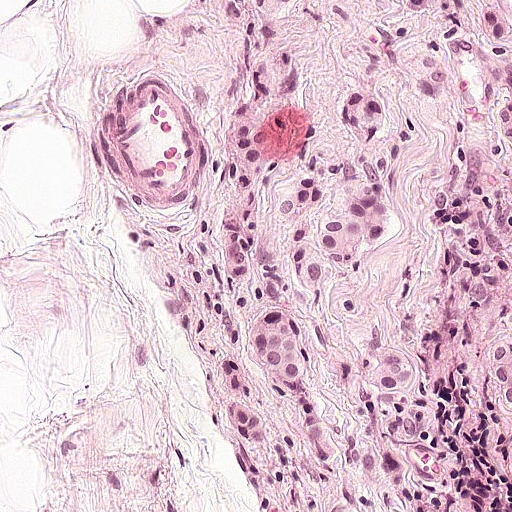
This is a crop of a whole-slide image: an H&E-stained breast-cancer sentinel lymph node section at roughly 20× magnification (the crop spans about 0.25 mm).
Tumour region outline (a closed clockwise path, crop pixels): (511, 0), (511, 511), (280, 511), (244, 452), (230, 414), (212, 179), (241, 40), (266, 3).
About 55% of the image area is annotated as tumour.